H&E-stained section of a sentinel lymph node (breast cancer), from a whole-slide image, viewed at about 20×: the field is about 0.25 mm across.
Question: 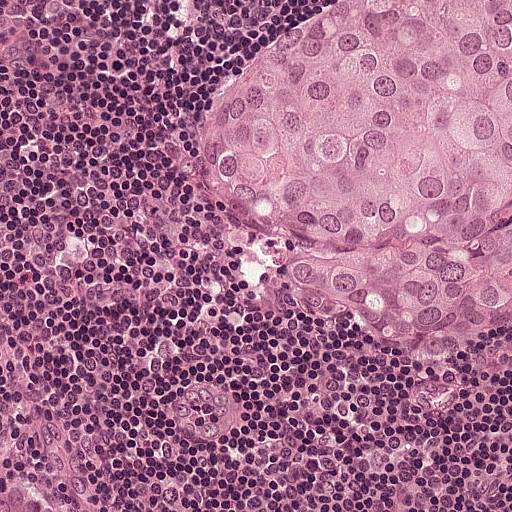
Estimate the proportion of this field that is metastatic tumour.

Choices:
 (A) about 5% or less
 (B) none: no tumour is outlined
 (C) about 10% to 20%
 (D) about 50% or more
 (E) about 25% to 45%

Answer: (E) about 25% to 45%
About 35% of the field is tumour.
Boundaries of two metastatic tumour regions, simplified and listed clockwise, largest first: region 1: (511, 0), (511, 332), (350, 318), (294, 296), (268, 276), (262, 236), (194, 188), (176, 142), (182, 82), (353, 2); region 2: (0, 356), (68, 472), (82, 511), (0, 511).